Question: 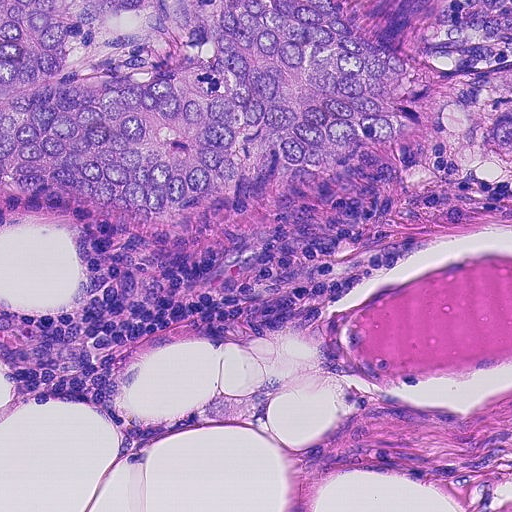
This is a crop of a whole-slide image: an H&E-stained breast-cancer sentinel lymph node section at roughly 20× magnification (the crop spans about 0.23 mm).
Roughly what share of this field is metastatic tumour?

Choices:
 (A) about 10% to 20%
 (B) about 25% to 45%
 (C) none: no tumour is outlined
 (D) about 50% or more
 (E) about 5% or less

Answer: (B) about 25% to 45%
About 35% of the field is tumour.
Metastatic tumour outline, simplified to 14 points and listed clockwise in crop pixels (x, y): (0, 0), (450, 0), (440, 37), (464, 60), (511, 62), (511, 194), (467, 175), (428, 126), (319, 178), (264, 154), (214, 202), (149, 227), (40, 188), (4, 196).